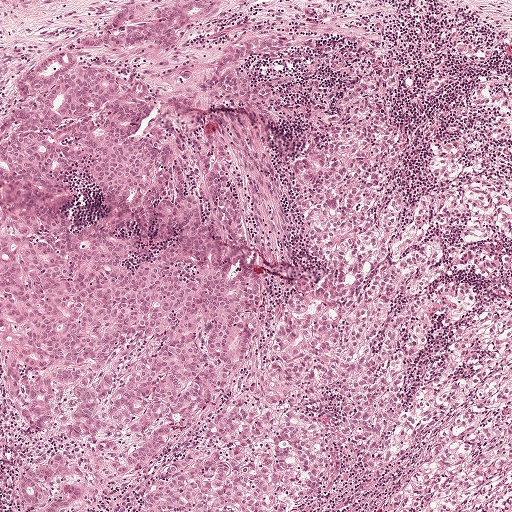
H&E-stained section of a sentinel lymph node (breast cancer), from a whole-slide image, viewed at about 5×: the field is about 1 mm across.
Metastatic tumour is annotated in this field.
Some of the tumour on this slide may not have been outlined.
Boundaries of two metastatic tumour regions, simplified and listed clockwise, largest first: region 1: (0, 205), (49, 215), (84, 231), (107, 229), (132, 247), (123, 268), (166, 251), (180, 275), (178, 309), (158, 339), (149, 345), (139, 333), (119, 345), (102, 371), (69, 390), (48, 432), (24, 432), (3, 410); region 2: (225, 406), (259, 416), (278, 410), (300, 413), (315, 422), (322, 435), (329, 458), (328, 488), (286, 505), (284, 511), (139, 511), (151, 480), (193, 447), (218, 447), (217, 443), (204, 436), (203, 426).
About 15% of the image area is annotated as tumour.